A 0.46-mm field of an H&E-stained sentinel lymph node from a breast-cancer patient (whole-slide image), shown at about 10×.
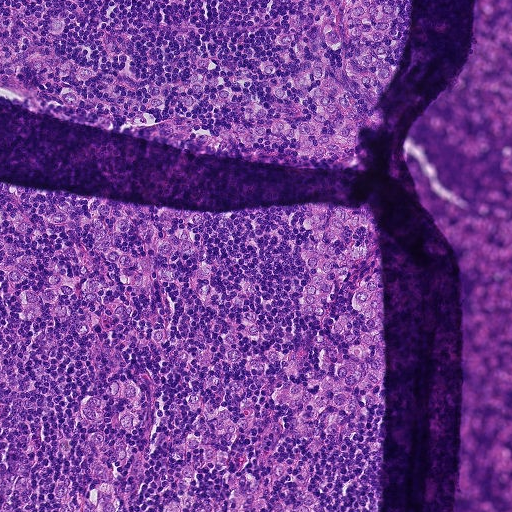
Metastatic tumour is annotated in this field.
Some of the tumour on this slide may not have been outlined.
Boundaries of three metastatic tumour regions, simplified and listed clockwise, largest first: region 1: (0, 175), (220, 212), (369, 206), (380, 224), (389, 378), (315, 471), (332, 511), (0, 511); region 2: (0, 0), (412, 0), (406, 56), (357, 148), (366, 170), (141, 142), (0, 106); region 3: (475, 0), (511, 0), (511, 511), (454, 511), (461, 308), (455, 254), (425, 212), (403, 149), (416, 121), (462, 74).
The annotated tumour makes up about 80% of the crop.